A 0.25-mm field of an H&E-stained sentinel lymph node from a breast-cancer patient (whole-slide image), shown at about 20×.
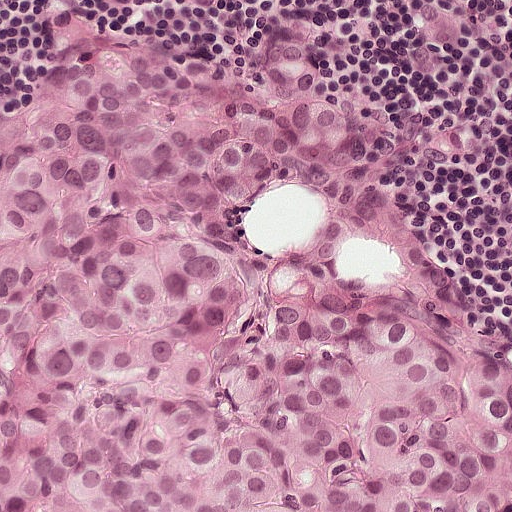
Metastatic tumour is annotated in this field.
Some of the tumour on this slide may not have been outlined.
The outlined metastatic tumour's edge, as a closed clockwise path of 9 points: (53, 16), (192, 48), (302, 18), (421, 230), (511, 344), (511, 511), (0, 511), (0, 106), (32, 84).
The annotated tumour makes up about 80% of the crop.